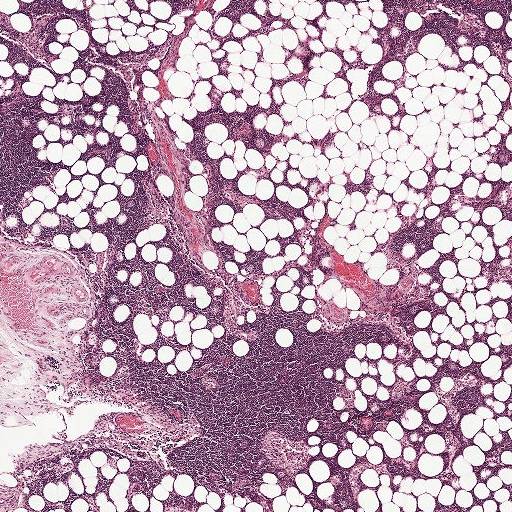
H&E-stained section of a sentinel lymph node (breast cancer), from a whole-slide image, viewed at about 2.5×: the field is about 2.0 mm across.